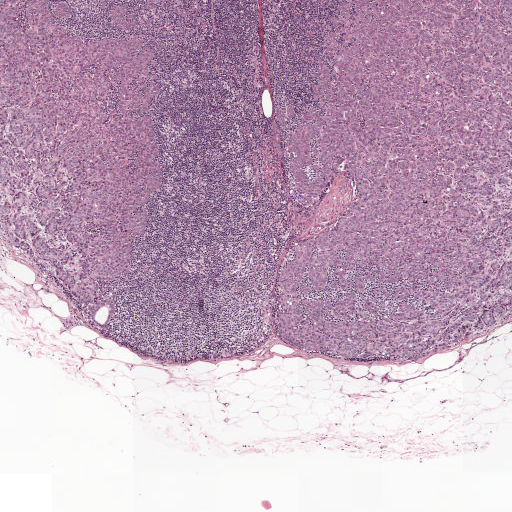
H&E-stained section of a sentinel lymph node (breast cancer), from a whole-slide image, viewed at about 2.5×: the field is about 2.0 mm across.
Boundaries of four metastatic tumour regions, simplified and listed clockwise, largest first: region 1: (511, 0), (511, 320), (421, 360), (308, 352), (275, 328), (280, 274), (300, 244), (337, 223), (354, 190), (338, 174), (299, 209), (272, 130), (281, 104), (307, 112), (316, 101), (313, 76), (342, 3); region 2: (0, 0), (47, 0), (84, 43), (133, 37), (152, 46), (160, 88), (149, 111), (161, 180), (146, 205), (138, 204), (150, 223), (132, 239), (129, 274), (116, 283), (94, 280), (100, 296), (115, 300), (109, 324), (95, 324), (52, 273), (0, 234); region 3: (121, 3), (125, 5), (128, 10), (125, 20), (129, 23), (129, 28), (125, 31), (122, 31), (113, 26), (108, 17), (109, 12), (112, 7); region 4: (62, 1), (67, 3), (70, 7), (70, 17), (66, 19), (60, 19), (56, 16), (56, 6).
Tumour covers about 45% of the frame.